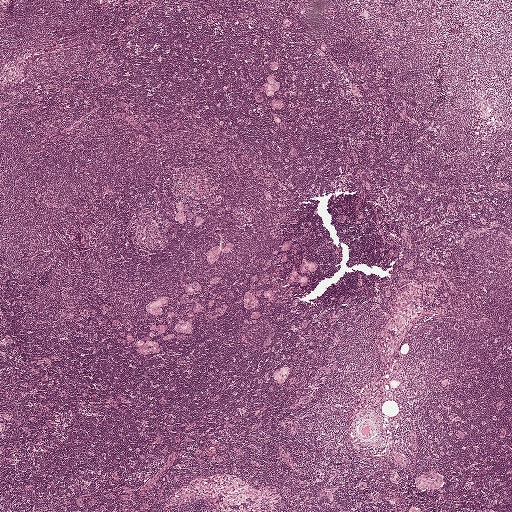
A 2.0-mm field of an H&E-stained sentinel lymph node from a breast-cancer patient (whole-slide image), shown at about 2.5×.
Outlines of the eight largest metastatic tumour regions, each a closed clockwise path in crop pixels (x, y), largest first: region 1: (272, 61), (276, 61), (279, 64), (278, 69), (274, 69), (274, 75), (278, 83), (278, 88), (272, 98), (281, 100), (283, 107), (281, 109), (275, 110), (273, 109), (263, 89), (264, 87), (263, 85), (271, 72), (269, 68), (269, 64); region 2: (436, 472), (438, 472), (443, 479), (443, 482), (443, 484), (436, 488), (420, 490), (415, 484), (415, 476), (417, 474), (423, 473), (426, 475), (431, 476); region 3: (144, 339), (155, 340), (159, 343), (158, 348), (160, 351), (157, 354), (143, 356), (137, 352), (137, 347), (134, 344), (134, 340), (145, 343); region 4: (161, 295), (167, 296), (168, 299), (168, 303), (160, 307), (162, 310), (161, 314), (150, 315), (146, 312), (146, 307), (149, 300), (155, 300); region 5: (285, 365), (290, 367), (288, 380), (282, 385), (278, 385), (272, 376), (277, 367); region 6: (246, 290), (254, 293), (258, 299), (258, 307), (251, 310), (245, 310), (242, 306), (242, 297); region 7: (303, 257), (306, 257), (316, 263), (318, 270), (312, 273), (301, 273), (298, 267); region 8: (294, 268), (297, 270), (300, 274), (307, 276), (309, 278), (308, 285), (304, 287), (300, 285), (296, 281), (289, 283), (288, 280), (291, 270).
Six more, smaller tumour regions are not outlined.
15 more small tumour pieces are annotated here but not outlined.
Tumour covers under 5% of the frame.